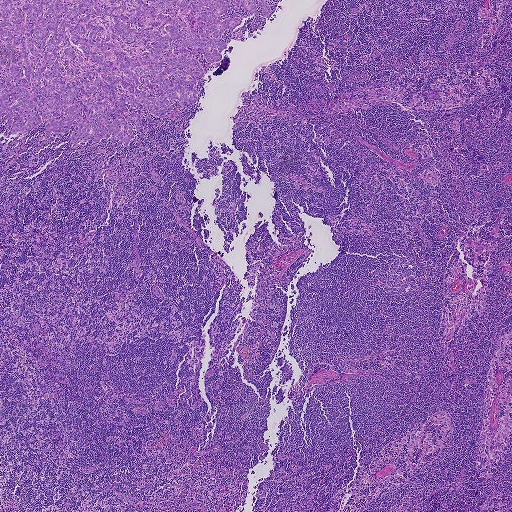
This is a crop of a whole-slide image: an H&E-stained breast-cancer sentinel lymph node section at roughly 2.5× magnification (the crop spans about 1.9 mm).
Metastatic tumour outline, simplified to 23 points and listed clockwise in crop pixels (x, y): (0, 0), (267, 0), (267, 18), (233, 4), (221, 18), (251, 38), (231, 39), (218, 62), (195, 54), (197, 100), (172, 119), (149, 113), (148, 125), (146, 114), (125, 149), (89, 140), (79, 152), (67, 132), (33, 154), (46, 121), (4, 170), (15, 134), (1, 134).
The annotated tumour makes up about 10% of the crop.